Lymph node section stained with H&E, from a whole-slide image of a breast-cancer sentinel node. Magnification about 2.5×, about 2.0 mm across the frame.
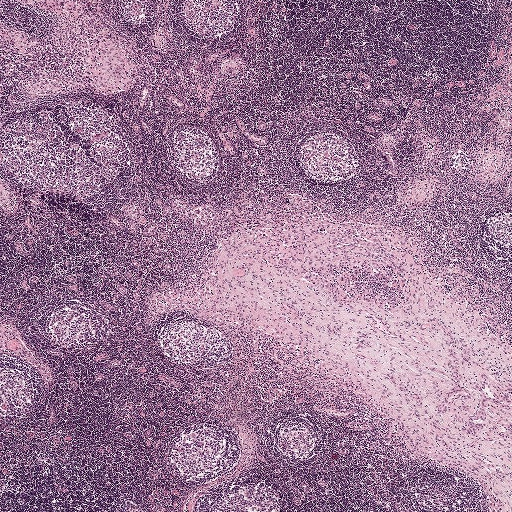
Question: Is there metastatic carcinoma in this field?
Answer: No. No metastatic tumour is outlined in this field.